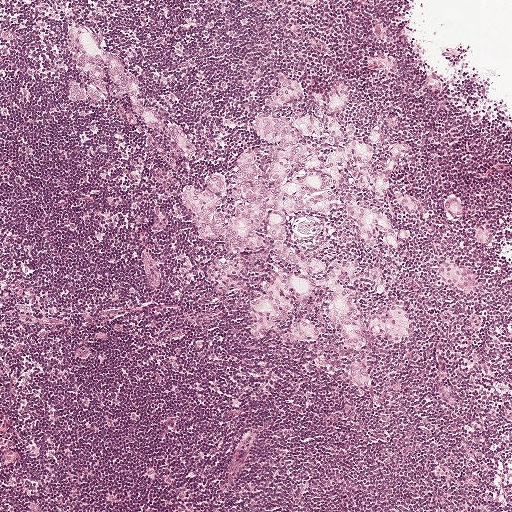
H&E-stained section of a sentinel lymph node (breast cancer), from a whole-slide image, viewed at about 5×: the field is about 1 mm across.
Eight metastatic tumour regions, each outlined as a closed clockwise path in crop pixels (x, y), largest first: region 1: (287, 77), (308, 98), (278, 109), (276, 121), (291, 121), (322, 110), (329, 87), (354, 85), (344, 123), (366, 140), (379, 126), (403, 146), (390, 182), (423, 206), (414, 216), (334, 183), (332, 194), (408, 232), (392, 253), (355, 246), (340, 209), (286, 220), (296, 251), (346, 263), (365, 333), (357, 353), (329, 331), (320, 291), (246, 338), (249, 299), (279, 271), (256, 251), (238, 292), (216, 298), (204, 279), (220, 250), (193, 241), (181, 191), (237, 176), (254, 115); region 2: (89, 27), (96, 30), (111, 51), (134, 71), (139, 79), (141, 96), (163, 114), (184, 124), (201, 145), (198, 163), (188, 162), (169, 149), (158, 135), (141, 131), (123, 101), (98, 96), (91, 103), (82, 104), (67, 97), (72, 65), (66, 53), (66, 42), (75, 30); region 3: (393, 304), (401, 304), (404, 306), (410, 328), (401, 343), (395, 343), (373, 333), (368, 322), (368, 313), (379, 312); region 4: (448, 258), (470, 271), (474, 277), (474, 294), (460, 294), (443, 281), (436, 272), (436, 263); region 5: (300, 319), (311, 323), (318, 332), (318, 340), (313, 343), (300, 342), (290, 336), (288, 324); region 6: (449, 194), (457, 194), (464, 206), (463, 214), (458, 218), (450, 218), (444, 212), (444, 203); region 7: (350, 362), (356, 363), (365, 370), (369, 381), (368, 385), (362, 388), (355, 386), (349, 375); region 8: (477, 228), (489, 230), (491, 234), (491, 241), (484, 244), (478, 244), (473, 237), (474, 231).
About 15% of this field is tumour.